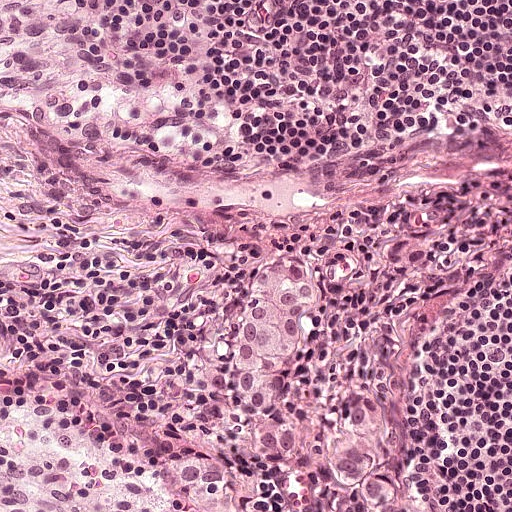
A 0.25-mm field of an H&E-stained sentinel lymph node from a breast-cancer patient (whole-slide image), shown at about 20×.
Boundaries of two metastatic tumour regions, simplified and listed clockwise, largest first: region 1: (270, 260), (322, 276), (317, 308), (314, 449), (312, 461), (302, 467), (258, 467), (238, 461), (214, 422), (220, 384); region 2: (390, 414), (396, 426), (414, 442), (418, 464), (413, 511), (336, 511), (340, 440), (362, 421).
Tumour covers about 10% of the frame.